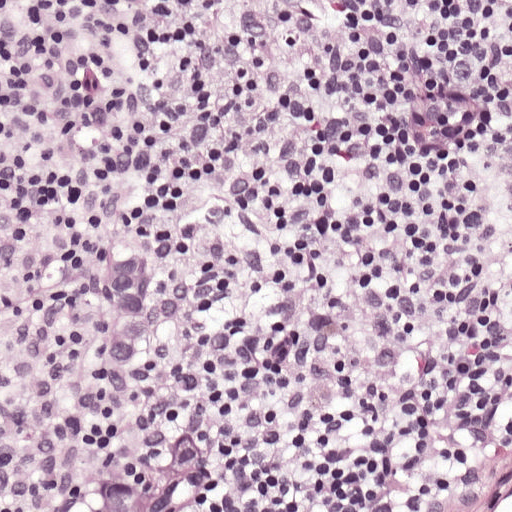
Lymph node section stained with H&E, from a whole-slide image of a breast-cancer sentinel node. Magnification about 20×, about 0.25 mm across the frame.
Outlines of two tumour regions, largest first (closed clockwise paths, crop pixels): region 1: (146, 238), (154, 302), (147, 366), (114, 404), (97, 358), (98, 304), (92, 250); region 2: (182, 434), (212, 452), (162, 511), (93, 511), (100, 484), (120, 477), (138, 478).
The annotated tumour makes up about 5% of the crop.